This is a crop of a whole-slide image: an H&E-stained breast-cancer sentinel lymph node section at roughly 2.5× magnification (the crop spans about 2.0 mm).
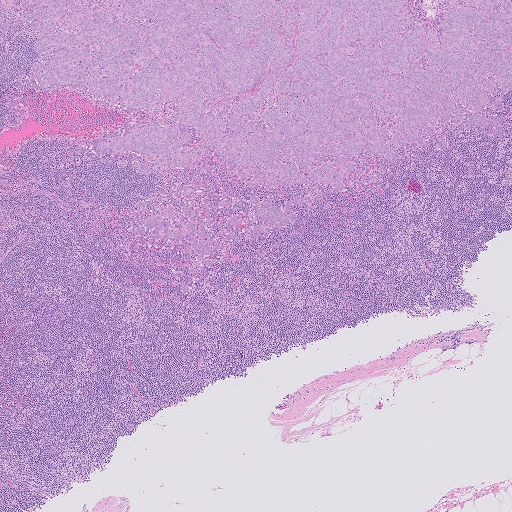
One metastatic tumour region; its boundary, reduced to 23 corners and listed clockwise: (511, 0), (511, 90), (504, 112), (483, 110), (503, 133), (452, 128), (443, 151), (389, 160), (362, 151), (335, 206), (266, 238), (238, 233), (229, 261), (202, 271), (132, 234), (137, 203), (156, 215), (179, 172), (121, 171), (86, 146), (142, 116), (33, 87), (15, 2).
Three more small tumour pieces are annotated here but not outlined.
Tumour covers about 30% of the frame.